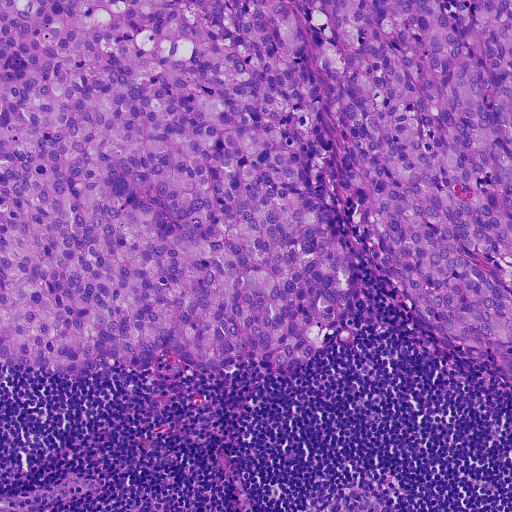
Lymph node section stained with H&E, from a whole-slide image of a breast-cancer sentinel node. Magnification about 10×, about 0.46 mm across the frame.
One metastatic tumour region; its boundary, reduced to 17 corners and listed clockwise: (0, 0), (511, 0), (511, 386), (487, 361), (433, 338), (372, 270), (342, 214), (374, 316), (352, 348), (333, 345), (292, 374), (201, 372), (176, 354), (152, 370), (121, 364), (77, 378), (0, 357).
About 70% of this field is tumour.